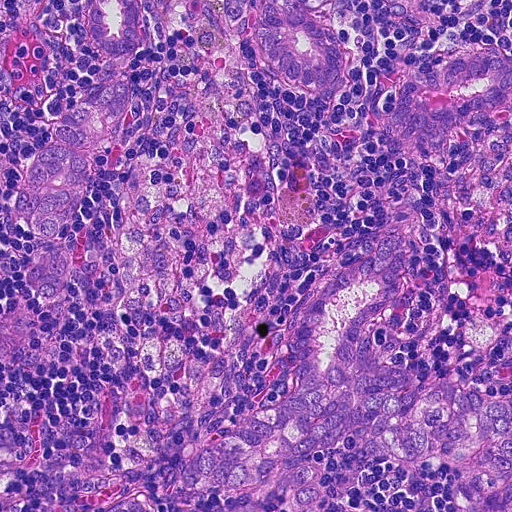
H&E-stained section of a sentinel lymph node (breast cancer), from a whole-slide image, viewed at about 20×: the field is about 0.23 mm across.
Question: Show where the tumour is in this image.
Answer: Outlines of five tumour regions, largest first (closed clockwise paths, crop pixels): region 1: (396, 236), (408, 286), (370, 330), (380, 360), (511, 404), (511, 511), (466, 511), (448, 454), (386, 460), (367, 436), (306, 463), (328, 486), (324, 511), (290, 511), (265, 486), (228, 497), (198, 478), (200, 448), (245, 408), (277, 401), (294, 376), (299, 314), (340, 268); region 2: (88, 0), (137, 0), (126, 114), (99, 158), (82, 206), (68, 228), (55, 239), (72, 258), (73, 283), (56, 300), (31, 296), (26, 271), (42, 243), (20, 228), (16, 201), (38, 154), (102, 73), (90, 39); region 3: (474, 47), (511, 55), (511, 98), (460, 126), (430, 136), (408, 136), (384, 117), (389, 87), (412, 67), (443, 54); region 4: (255, 0), (304, 0), (299, 1), (323, 18), (340, 37), (351, 60), (343, 84), (318, 92), (294, 84), (274, 70), (260, 48); region 5: (142, 497), (145, 511), (103, 511), (112, 498).
About 25% of this field is tumour.